Image:
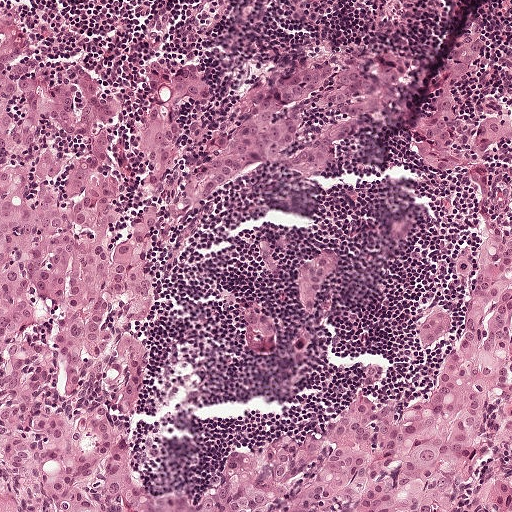
H&E-stained section of a sentinel lymph node (breast cancer), from a whole-slide image, viewed at about 10×: the field is about 0.5 mm across.
Question:
Where is the metastatic tumour in this field?
Answer:
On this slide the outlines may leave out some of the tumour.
Boundaries of two metastatic tumour regions, simplified and listed clockwise, largest first: region 1: (0, 0), (80, 26), (110, 54), (173, 53), (211, 69), (216, 124), (239, 112), (261, 135), (253, 172), (174, 254), (164, 330), (132, 405), (152, 510), (0, 511); region 2: (473, 15), (486, 17), (489, 30), (489, 86), (510, 102), (511, 511), (199, 511), (212, 458), (229, 447), (329, 409), (357, 387), (428, 389), (433, 370), (418, 322), (425, 304), (470, 270), (480, 194), (471, 171), (430, 156), (424, 126).
About 55% of the image area is annotated as tumour.